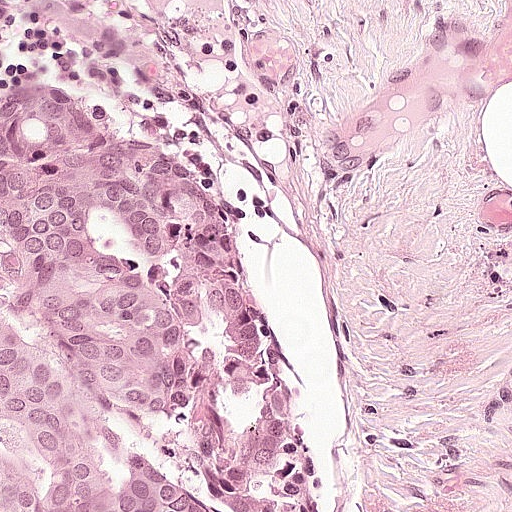
This is a crop of a whole-slide image: an H&E-stained breast-cancer sentinel lymph node section at roughly 20× magnification (the crop spans about 0.25 mm).
Tumour region outline (a closed clockwise path, crop pixels): (58, 90), (152, 111), (172, 130), (308, 429), (325, 510), (0, 511), (3, 106).
Tumour covers about 40% of the frame.